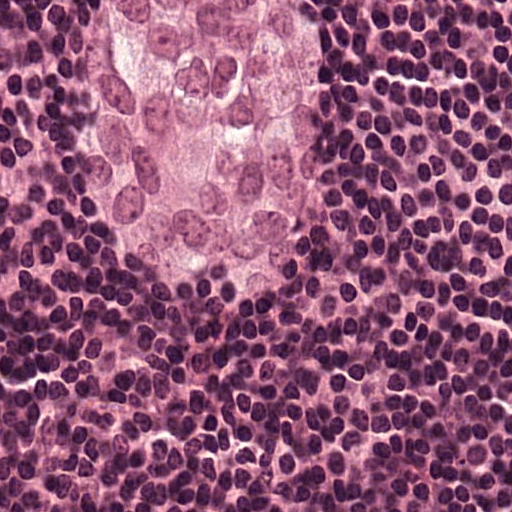
H&E-stained section of a sentinel lymph node (breast cancer), from a whole-slide image, viewed at about 40×: the field is about 0.12 mm across.
Question: Where is the metastatic tumour in this field? Give each region's outline as (x, y) pixel points.
Answer: The outlined metastatic tumour's edge, as a closed clockwise path of 11 points: (313, 0), (330, 13), (335, 181), (318, 293), (305, 309), (252, 319), (212, 311), (118, 234), (66, 143), (66, 84), (93, 4).
About 25% of the image area is annotated as tumour.